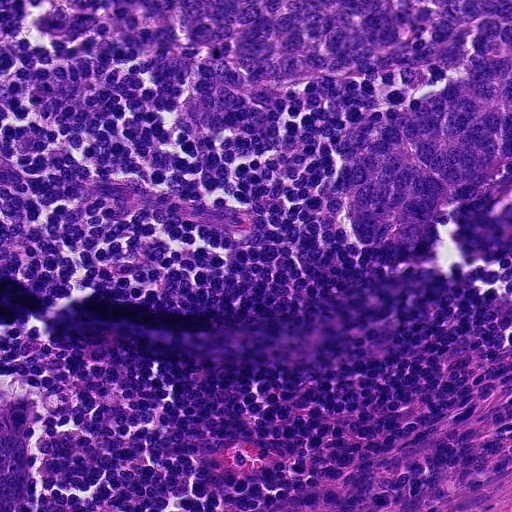
H&E-stained section of a sentinel lymph node (breast cancer), from a whole-slide image, viewed at about 20×: the field is about 0.23 mm across.
Outlines of two tumour regions, largest first (closed clockwise paths, crop pixels): region 1: (511, 0), (511, 303), (466, 272), (357, 258), (333, 230), (319, 198), (330, 128), (417, 85), (276, 96), (252, 122), (183, 138), (153, 68), (88, 30), (65, 4); region 2: (0, 378), (98, 433), (98, 478), (56, 490), (24, 460), (28, 504), (20, 511), (0, 511).
About 30% of the image area is annotated as tumour.